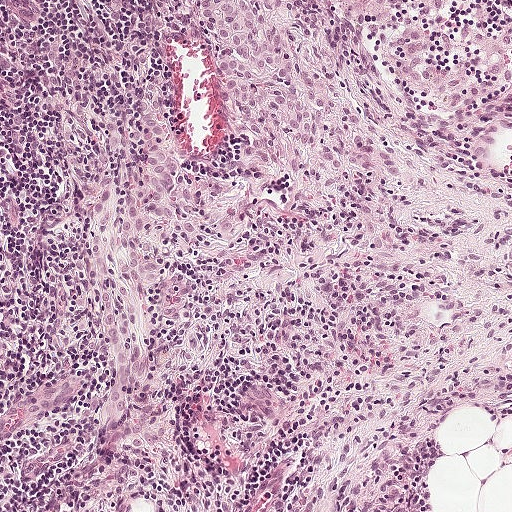
A 0.5-mm field of an H&E-stained sentinel lymph node from a breast-cancer patient (whole-slide image), shown at about 10×.
Question: Which parts of this field are metastatic tumour?
Answer: The outlined metastatic tumour's edge, as a closed clockwise path of 16 points: (293, 0), (298, 32), (315, 73), (331, 92), (341, 93), (337, 114), (324, 118), (317, 150), (303, 153), (287, 140), (259, 162), (240, 154), (231, 140), (222, 48), (189, 24), (173, 1).
About 5% of the image area is annotated as tumour.